Question: 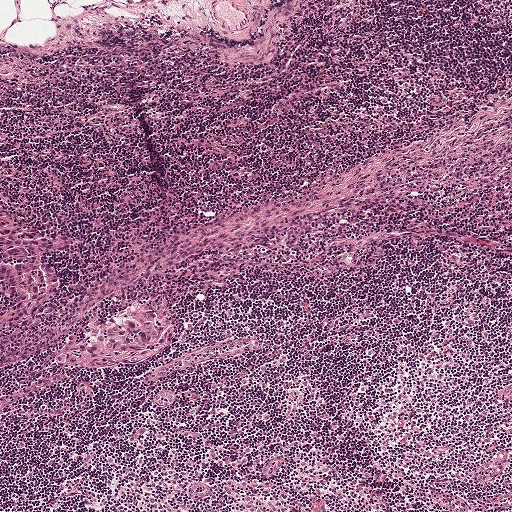
A 1-mm field of an H&E-stained sentinel lymph node from a breast-cancer patient (whole-slide image), shown at about 5×.
What fraction of the image area is metastatic tumour?

Choices:
 (A) about 25% to 45%
 (B) about 5% or less
 (C) about 10% to 20%
 (D) none: no tumour is outlined
 (E) about 50% or more

Answer: (B) about 5% or less
About 5% of the field is tumour.
Boundaries of two metastatic tumour regions, simplified and listed clockwise, largest first: region 1: (146, 294), (160, 296), (172, 341), (148, 361), (134, 364), (66, 368), (49, 364), (48, 351), (53, 342), (85, 318), (123, 311), (126, 303); region 2: (0, 211), (33, 228), (62, 234), (66, 243), (66, 246), (62, 247), (50, 246), (57, 293), (50, 306), (0, 331).